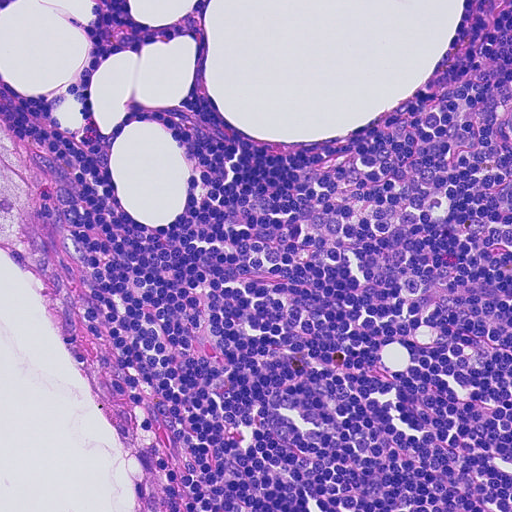
Lymph node section stained with H&E, from a whole-slide image of a breast-cancer sentinel node. Magnification about 20×, about 0.23 mm across the frame.